H&E-stained section of a sentinel lymph node (breast cancer), from a whole-slide image, viewed at about 20×: the field is about 0.25 mm across.
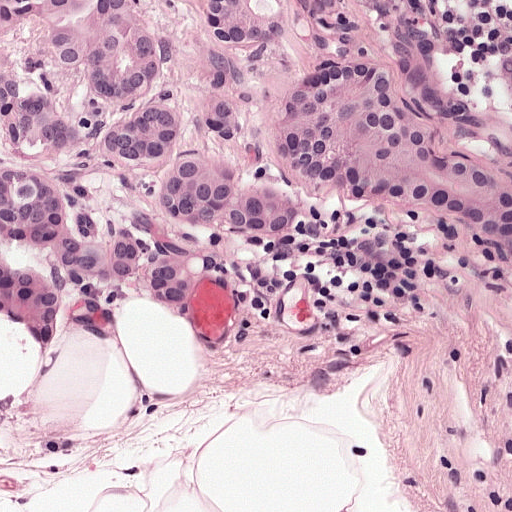
Outlines of two tumour regions, largest first (closed clockwise paths, crop pixels): region 1: (0, 0), (137, 0), (172, 32), (146, 102), (248, 188), (274, 178), (262, 118), (280, 87), (345, 58), (378, 70), (511, 191), (511, 251), (344, 195), (278, 234), (174, 232), (184, 300), (123, 278), (104, 300), (116, 339), (94, 338), (84, 286), (69, 286), (40, 360), (0, 319), (0, 242), (54, 286), (39, 252), (0, 235), (0, 72), (76, 116), (141, 104), (90, 98), (86, 65), (63, 68), (28, 22), (0, 35); region 2: (198, 0), (350, 0), (353, 35), (325, 55), (295, 44), (292, 12), (258, 64), (256, 102), (242, 134), (216, 144), (203, 122), (214, 53), (196, 22).
About 35% of this field is tumour.